A 0.12-mm field of an H&E-stained sentinel lymph node from a breast-cancer patient (whole-slide image), shown at about 40×.
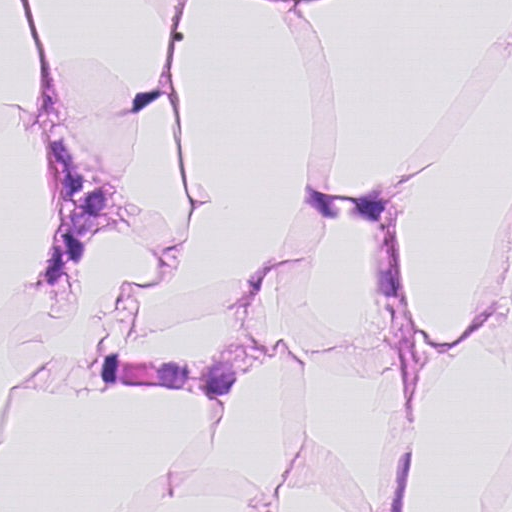
Metastatic tumour is annotated in this field.
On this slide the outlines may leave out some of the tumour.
Tumour region outline (a closed clockwise path, crop pixels): (50, 128), (137, 179), (183, 220), (153, 276), (141, 336), (202, 331), (251, 290), (285, 238), (291, 173), (355, 166), (406, 205), (424, 263), (435, 398), (419, 511), (348, 511), (371, 422), (365, 300), (332, 241), (247, 408), (115, 398), (81, 349), (91, 279), (31, 312), (51, 194).
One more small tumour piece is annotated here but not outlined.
About 25% of the image area is annotated as tumour.